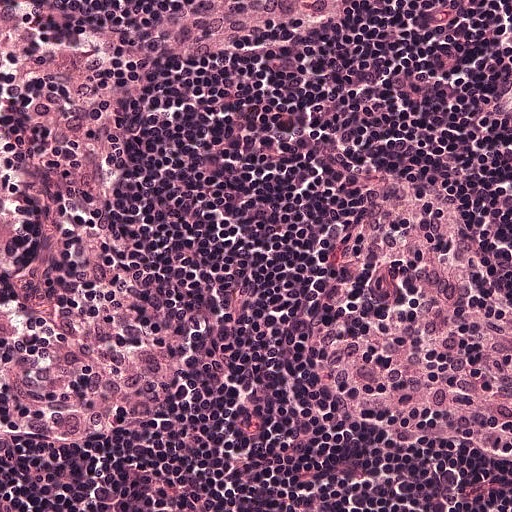
H&E-stained section of a sentinel lymph node (breast cancer), from a whole-slide image, viewed at about 20×: the field is about 0.25 mm across.